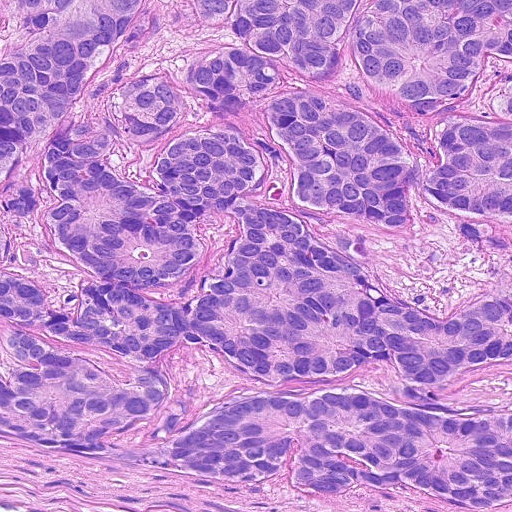
This is a crop of a whole-slide image: an H&E-stained breast-cancer sentinel lymph node section at roughly 20× magnification (the crop spans about 0.23 mm).
The outlined metastatic tumour's edge, as a closed clockwise path of 18 points: (0, 0), (511, 0), (511, 505), (454, 511), (376, 486), (295, 497), (276, 478), (191, 480), (158, 459), (174, 421), (212, 399), (222, 358), (184, 344), (178, 386), (154, 422), (116, 440), (111, 458), (0, 426).
The annotated tumour makes up about 90% of the crop.